Question: 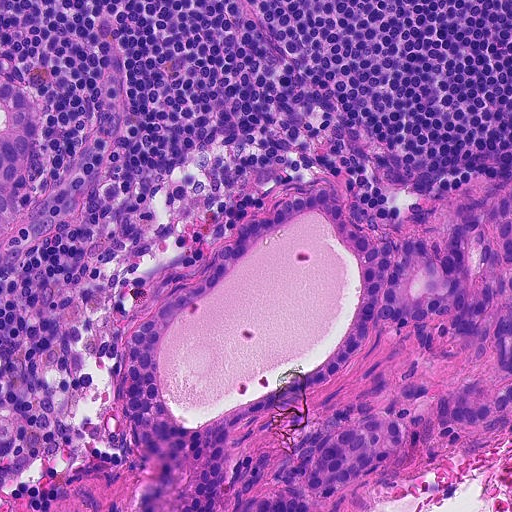
A 0.23-mm field of an H&E-stained sentinel lymph node from a breast-cancer patient (whole-slide image), shown at about 20×.
About how much of this crop is taken up by metastatic carcinoma?

Choices:
 (A) about 5% or less
 (B) about 25% to 45%
 (C) about 10% to 20%
 (D) none: no tumour is outlined
 (E) about 50% or more

Answer: (B) about 25% to 45%
About 30% of the field is tumour.
Boundaries of four metastatic tumour regions, simplified and listed clockwise, largest first: region 1: (308, 187), (341, 187), (374, 244), (412, 234), (444, 248), (458, 219), (511, 187), (511, 375), (468, 358), (473, 340), (446, 331), (448, 314), (376, 326), (337, 378), (226, 439), (222, 489), (200, 511), (135, 511), (154, 461), (125, 423), (130, 334), (198, 280), (238, 223); region 2: (363, 402), (403, 426), (403, 446), (398, 462), (354, 492), (322, 501), (305, 495), (313, 511), (232, 511), (244, 501), (278, 490), (274, 478), (288, 448), (346, 404); region 3: (0, 50), (2, 68), (12, 82), (42, 99), (43, 116), (33, 148), (22, 206), (24, 222), (0, 245); region 4: (511, 384), (511, 408), (473, 428), (452, 426), (445, 426), (436, 424), (436, 400), (439, 392), (452, 396), (457, 403), (474, 406).